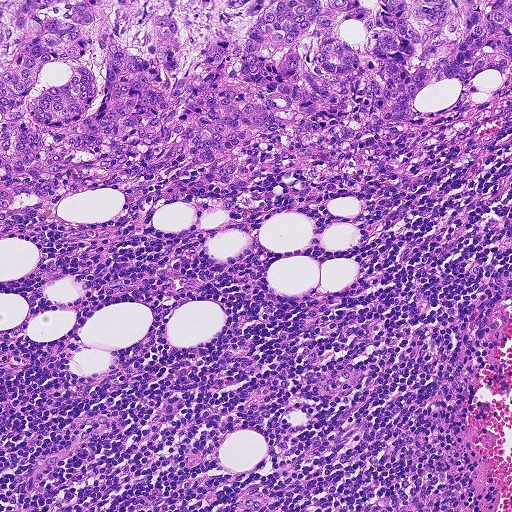
H&E-stained section of a sentinel lymph node (breast cancer), from a whole-slide image, viewed at about 10×: the field is about 0.46 mm across.
One metastatic tumour region; its boundary, reduced to 17 corners and listed clockwise: (0, 0), (511, 0), (511, 60), (422, 88), (403, 119), (384, 121), (383, 84), (364, 80), (342, 112), (288, 107), (233, 146), (237, 172), (224, 186), (168, 141), (139, 140), (25, 170), (0, 209).
About 25% of this field is tumour.